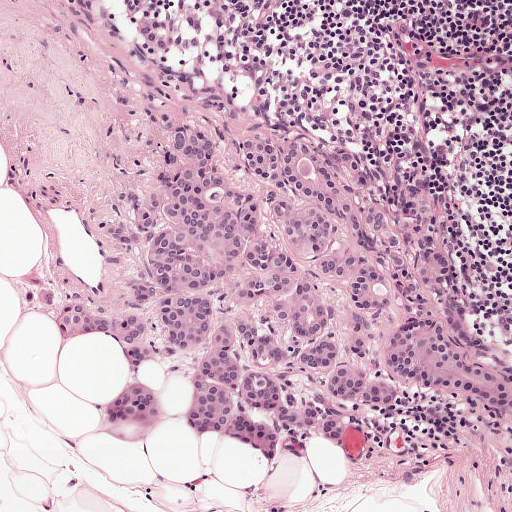
H&E-stained section of a sentinel lymph node (breast cancer), from a whole-slide image, viewed at about 10×: the field is about 0.5 mm across.
Question: Show where the tumour is in this image.
Answer: Tumour region outline (a closed clockwise path, crop pixels): (259, 129), (293, 131), (342, 149), (368, 172), (378, 207), (408, 252), (443, 252), (449, 268), (423, 287), (425, 305), (410, 315), (396, 309), (394, 293), (377, 320), (369, 354), (356, 359), (350, 349), (355, 314), (346, 299), (348, 282), (322, 278), (290, 248), (242, 154), (243, 136).
One more annotated tumour region covers about 20% of the frame and lies mostly in its bottom half.
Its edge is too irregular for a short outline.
The annotated tumour makes up about 25% of the crop.